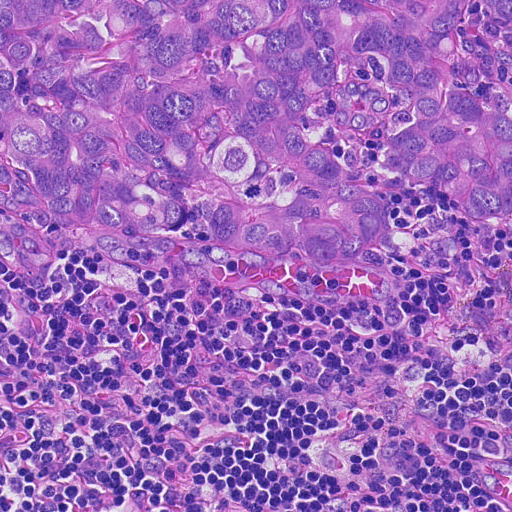
H&E-stained section of a sentinel lymph node (breast cancer), from a whole-slide image, viewed at about 20×: the field is about 0.23 mm across.
One metastatic tumour region; its boundary, reduced to 14 corners and listed clockwise: (0, 0), (511, 0), (511, 218), (476, 225), (418, 180), (395, 190), (384, 212), (389, 260), (375, 271), (278, 258), (154, 268), (84, 239), (42, 266), (0, 255).
The annotated tumour makes up about 50% of the crop.